Image:
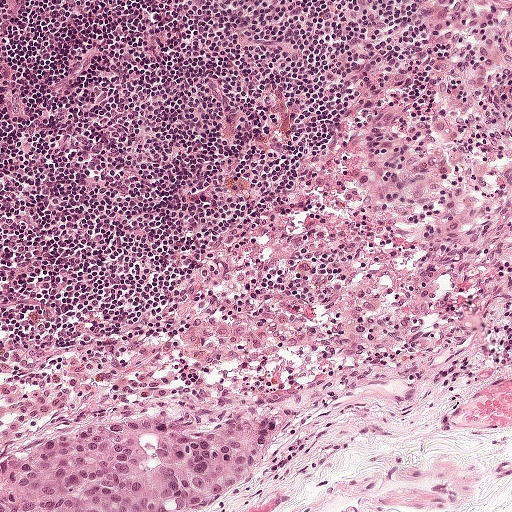
A 0.5-mm field of an H&E-stained sentinel lymph node from a breast-cancer patient (whole-slide image), shown at about 10×.
Question:
Where is the metastatic tumour in this field?
Answer:
Tumour region outline (a closed clockwise path, crop pixels): (251, 400), (277, 406), (277, 424), (250, 484), (216, 511), (0, 511), (0, 450), (120, 406), (206, 415).
About 10% of the image area is annotated as tumour.